A 1.9-mm field of an H&E-stained sentinel lymph node from a breast-cancer patient (whole-slide image), shown at about 2.5×.
Image:
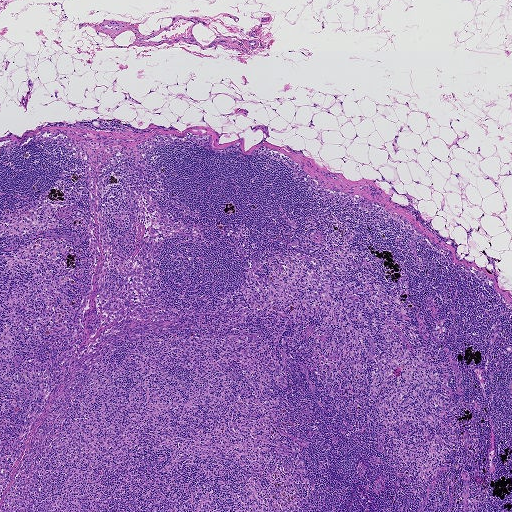
Question:
Does this lymph node field contain metastatic tumour?
Answer:
No: no metastatic tumour is outlined anywhere in this field.